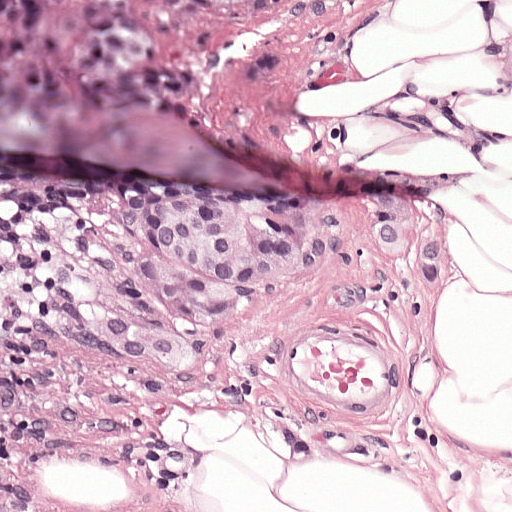
Lymph node section stained with H&E, from a whole-slide image of a breast-cancer sentinel node. Magnification about 20×, about 0.25 mm across the frame.
Outlines of four tumour regions, largest first (closed clockwise paths, crop pixels): region 1: (172, 174), (238, 175), (423, 218), (409, 272), (348, 255), (196, 401), (100, 378), (33, 314); region 2: (110, 20), (167, 30), (166, 62), (125, 80), (85, 83), (66, 68), (72, 31); region 3: (160, 0), (291, 0), (256, 14), (205, 21), (161, 2); region 4: (511, 30), (511, 94), (492, 62).
The annotated tumour makes up about 20% of the crop.